Image:
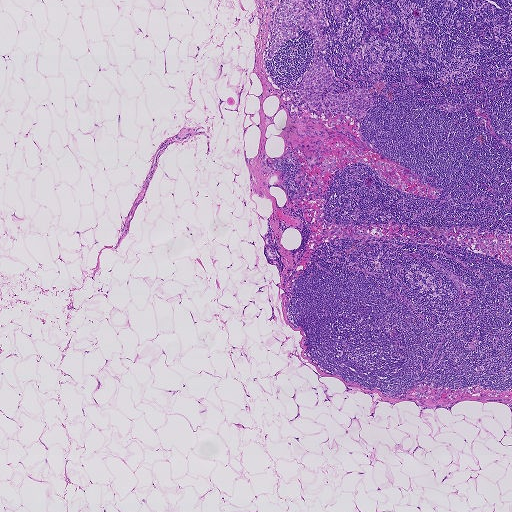
This is a crop of a whole-slide image: an H&E-stained breast-cancer sentinel lymph node section at roughly 2.5× magnification (the crop spans about 1.9 mm).
Question:
Which parts of this field are metastatic tumour?
Answer:
Two metastatic tumour regions, each outlined as a closed clockwise path in crop pixels (x, y), largest first: region 1: (280, 0), (323, 0), (328, 25), (319, 27), (327, 38), (328, 48), (324, 54), (320, 52), (321, 55), (325, 58), (338, 78), (347, 82), (331, 83), (328, 91), (342, 94), (369, 89), (381, 81), (385, 82), (380, 91), (393, 91), (392, 102), (373, 93), (371, 107), (358, 119), (343, 115), (317, 117), (296, 109), (286, 88), (311, 66), (313, 43), (309, 28), (298, 28), (299, 38), (290, 39), (275, 57), (266, 60), (271, 14); region 2: (342, 0), (344, 10), (344, 19), (341, 21), (335, 20), (331, 6), (332, 1).
Under 5% of this field is tumour.